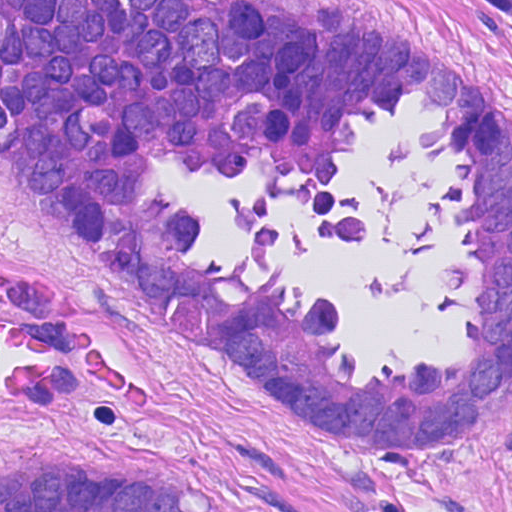
H&E-stained section of a sentinel lymph node (breast cancer), from a whole-slide image, viewed at about 40×: the field is about 0.12 mm across.
Two metastatic tumour regions, each outlined as a closed clockwise path in crop pixels (x, y), largest first: region 1: (0, 0), (356, 4), (411, 32), (509, 110), (511, 399), (478, 434), (417, 448), (356, 451), (167, 331), (0, 187); region 2: (40, 463), (101, 472), (162, 484), (229, 511), (0, 511), (0, 473).
The annotated tumour makes up about 70% of the crop.